Question: 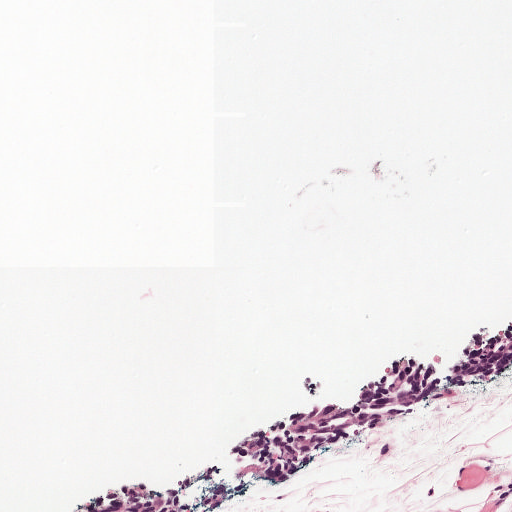
H&E-stained section of a sentinel lymph node (breast cancer), from a whole-slide image, viewed at about 10×: the field is about 0.5 mm across.
Roughly what share of this field is metastatic tumour?

Choices:
 (A) about 50% or more
 (B) about 10% to 20%
 (C) about 25% to 45%
 (D) about 5% or less
 (E) none: no tumour is outlined

Answer: (B) about 10% to 20%
About 10% of the field is tumour.
Metastatic tumour outline, simplified to 10 points and listed clockwise in crop pixels (x, y): (494, 324), (511, 327), (511, 369), (342, 446), (294, 480), (266, 482), (219, 511), (72, 511), (92, 491), (394, 356).